Image:
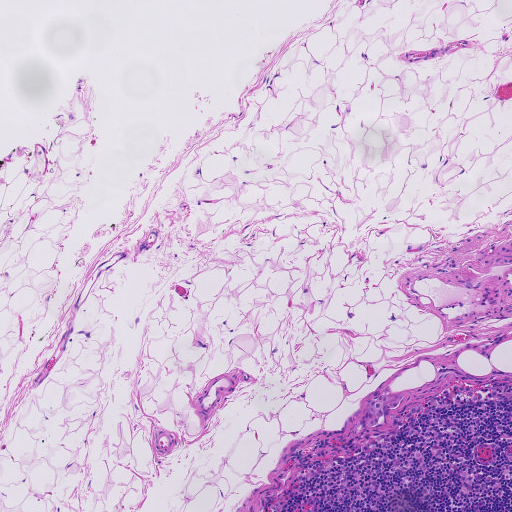
A 0.93-mm field of an H&E-stained sentinel lymph node from a breast-cancer patient (whole-slide image), shown at about 5×.
Question:
Show where the tumour is in this image.
Answer:
Tumour region outline (a closed clockwise path, crop pixels): (392, 393), (405, 395), (398, 406), (386, 412), (377, 424), (365, 428), (360, 428), (358, 420), (364, 407), (365, 401).
The annotated tumour makes up under 5% of the crop.